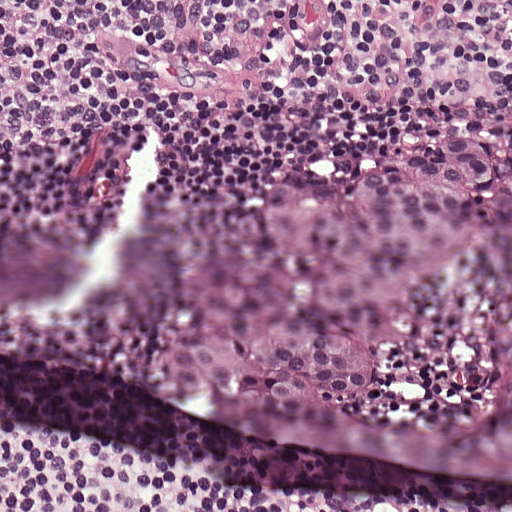
H&E-stained section of a sentinel lymph node (breast cancer), from a whole-slide image, viewed at about 20×: the field is about 0.25 mm across.
Tumour region outline (a closed clockwise path, crop pixels): (511, 127), (511, 218), (446, 254), (358, 411), (180, 402), (135, 375), (154, 285), (218, 224), (454, 132).
About 25% of this field is tumour.